Image:
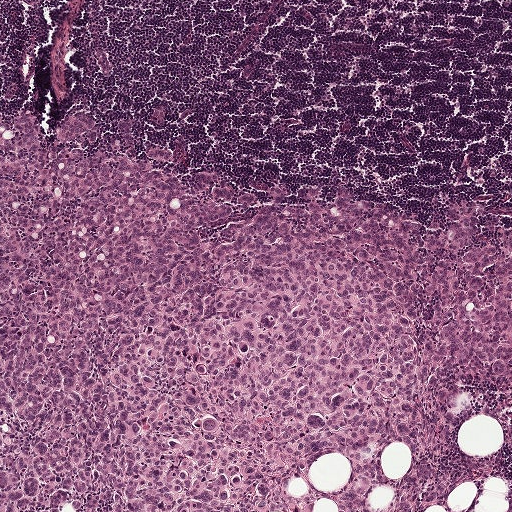
This is a crop of a whole-slide image: an H&E-stained breast-cancer sentinel lymph node section at roughly 5× magnification (the crop spans about 1 mm).
Question:
Is there metastatic carcinoma in this field?
Answer:
Yes.
Tumour region outline (a closed clockwise path, crop pixels): (0, 112), (47, 134), (74, 114), (124, 123), (136, 155), (172, 152), (175, 175), (260, 200), (282, 185), (298, 202), (306, 182), (431, 221), (473, 202), (502, 222), (496, 243), (509, 233), (511, 511), (490, 480), (425, 511), (377, 511), (395, 494), (377, 487), (373, 511), (0, 511).
The annotated tumour makes up about 65% of the crop.